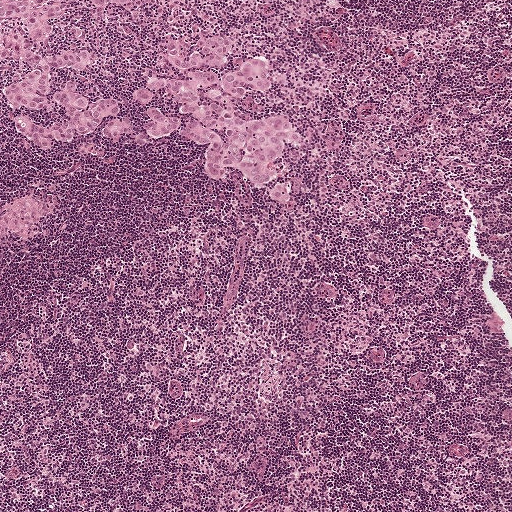
H&E-stained section of a sentinel lymph node (breast cancer), from a whole-slide image, viewed at about 5×: the field is about 1 mm across.
Metastatic tumour is annotated in this field.
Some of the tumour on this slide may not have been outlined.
Boundaries of four metastatic tumour regions, simplified and listed clockwise, largest first: region 1: (235, 35), (236, 52), (215, 67), (220, 76), (240, 74), (246, 61), (263, 56), (278, 81), (270, 92), (248, 89), (239, 114), (281, 115), (304, 141), (301, 146), (286, 143), (274, 165), (290, 188), (290, 200), (275, 203), (270, 184), (255, 183), (235, 167), (217, 181), (208, 179), (209, 150), (178, 132), (139, 148), (152, 108), (194, 118), (170, 91), (147, 103), (136, 91), (153, 77), (187, 79), (169, 57), (169, 40), (180, 41), (188, 58), (210, 38); region 2: (0, 0), (67, 0), (69, 18), (90, 35), (86, 48), (97, 63), (86, 73), (58, 74), (53, 77), (54, 88), (66, 88), (74, 78), (80, 90), (91, 96), (120, 98), (123, 102), (121, 112), (102, 118), (94, 131), (79, 134), (74, 143), (57, 144), (50, 150), (38, 148), (16, 130), (16, 119), (36, 119), (59, 127), (68, 122), (68, 114), (61, 106), (29, 109), (8, 99), (7, 85), (27, 73), (29, 65), (15, 58), (0, 63); region 3: (130, 116), (132, 121), (132, 133), (116, 137), (111, 136), (105, 132), (106, 123), (116, 117), (121, 119); region 4: (132, 0), (134, 7), (131, 10), (120, 8), (106, 14), (93, 8), (88, 1).
The annotated tumour makes up about 10% of the crop.